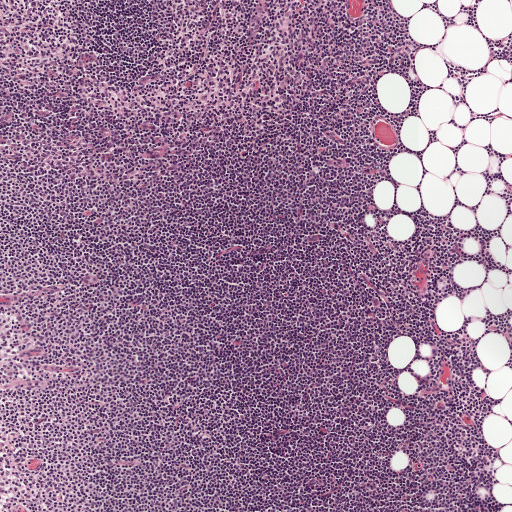
This is a crop of a whole-slide image: an H&E-stained breast-cancer sentinel lymph node section at roughly 5× magnification (the crop spans about 1 mm).